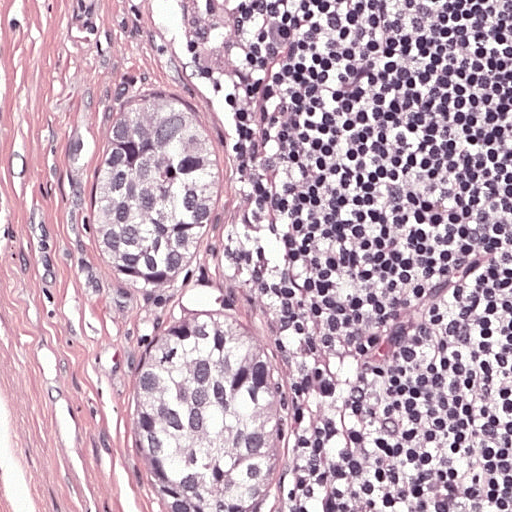
H&E-stained section of a sentinel lymph node (breast cancer), from a whole-slide image, viewed at about 20×: the field is about 0.25 mm across.
The outlined metastatic tumour's edge, as a closed clockwise path of 19 points: (140, 80), (216, 124), (228, 146), (228, 198), (220, 230), (192, 272), (195, 296), (265, 316), (303, 389), (296, 459), (272, 511), (156, 511), (134, 428), (136, 388), (172, 306), (161, 285), (98, 244), (87, 216), (104, 140).
About 20% of this field is tumour.